H&E-stained section of a sentinel lymph node (breast cancer), from a whole-slide image, viewed at about 20×: the field is about 0.25 mm across.
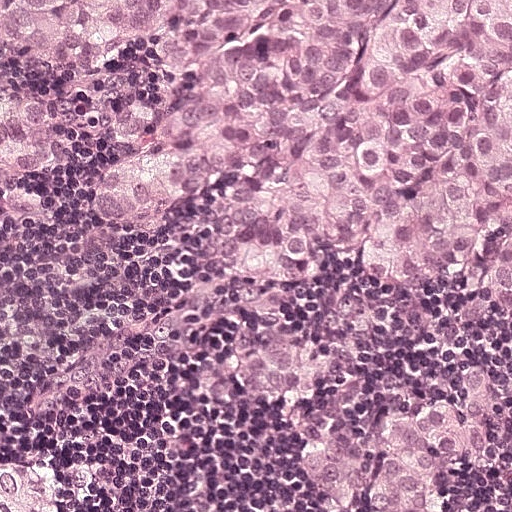
Three metastatic tumour regions, each outlined as a closed clockwise path in crop pixels (x, y), largest first: region 1: (511, 0), (511, 305), (373, 278), (343, 247), (310, 254), (278, 278), (210, 278), (184, 263), (184, 224), (98, 224), (86, 204), (89, 168), (170, 90), (140, 47), (114, 37), (40, 48), (44, 151), (20, 175), (38, 196), (39, 222), (12, 226), (0, 218), (2, 2); region 2: (246, 318), (282, 325), (313, 347), (313, 398), (370, 434), (380, 410), (414, 398), (464, 364), (474, 364), (481, 378), (491, 417), (480, 458), (439, 475), (428, 511), (353, 511), (348, 504), (330, 504), (282, 464), (286, 428), (204, 370), (202, 333); region 3: (0, 459), (27, 462), (36, 467), (42, 484), (42, 498), (39, 511), (0, 511).
Tumour covers about 55% of the frame.